Image:
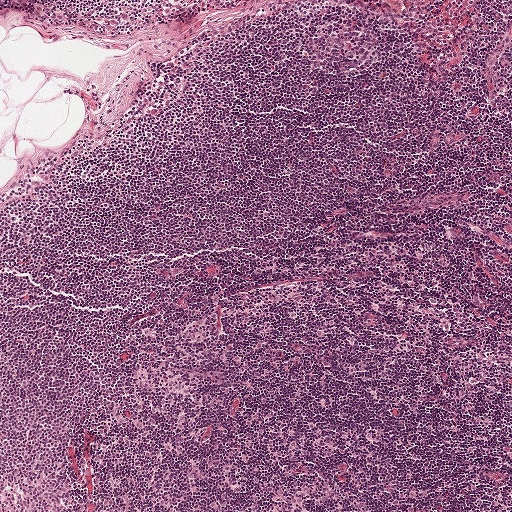
H&E-stained section of a sentinel lymph node (breast cancer), from a whole-slide image, viewed at about 5×: the field is about 1 mm across.
Question:
Is any metastatic breast cancer visible in this crop?
Answer:
No. No metastatic tumour is outlined in this field.